Question: 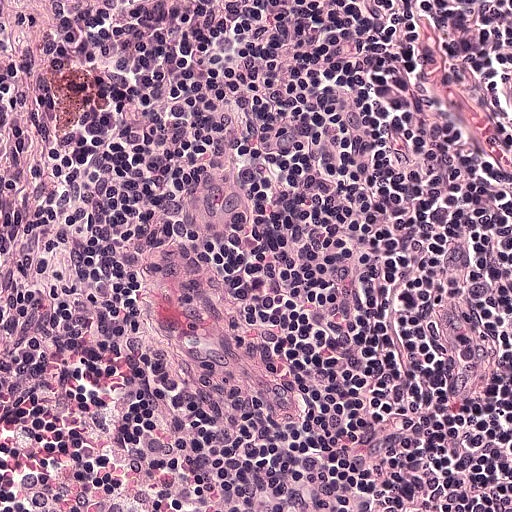
Which magnification is this H&E lymph node field most likely shown at?

Choices:
 (A) about 10×
 (B) about 5×
 (C) about 2.5×
 (D) about 40×
 (E) about 20×

Answer: (E) about 20×
This is a crop of a whole-slide image: an H&E-stained breast-cancer sentinel lymph node section at roughly 20× magnification (the crop spans about 0.25 mm).